Image:
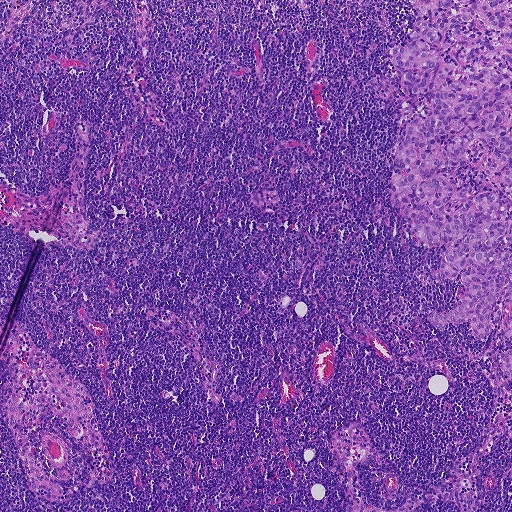
Lymph node section stained with H&E, from a whole-slide image of a breast-cancer sentinel node. Magnification about 5×, about 0.93 mm across the frame.
Question:
Which parts of this field are metastatic tumour?
Answer:
Outlines of two tumour regions, largest first (closed clockwise paths, crop pixels): region 1: (401, 0), (511, 0), (506, 344), (499, 325), (484, 344), (468, 322), (442, 330), (427, 321), (463, 292), (460, 274), (438, 284), (434, 274), (449, 247), (421, 248), (388, 198), (392, 157), (430, 106), (427, 96), (401, 92), (390, 50), (414, 18); region 2: (506, 346), (511, 346), (511, 383), (502, 374), (498, 364), (498, 353).
About 15% of this field is tumour.